This is a crop of a whole-slide image: an H&E-stained breast-cancer sentinel lymph node section at roughly 5× magnification (the crop spans about 1 mm).
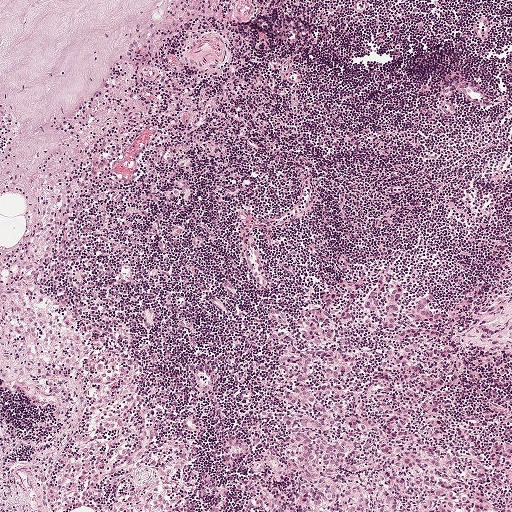
Metastatic tumour outline, simplified to 22 points and listed clockwise in crop pixels (x, y): (376, 281), (409, 287), (409, 317), (416, 298), (436, 293), (432, 307), (460, 313), (466, 378), (443, 433), (462, 460), (459, 478), (473, 484), (476, 508), (485, 496), (486, 511), (268, 511), (274, 499), (297, 490), (272, 334), (306, 348), (309, 308), (364, 305).
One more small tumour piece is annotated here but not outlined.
About 15% of the image area is annotated as tumour.